Image:
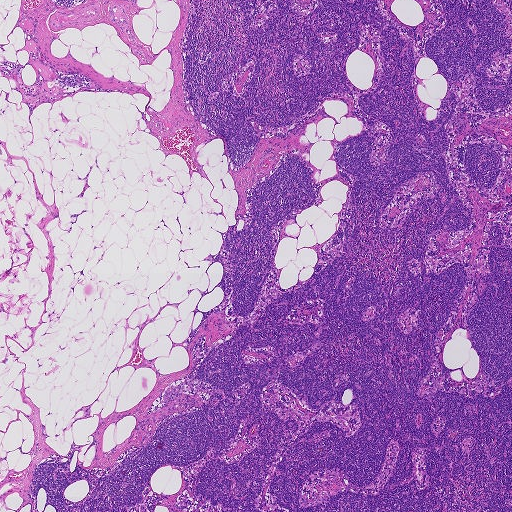
Lymph node section stained with H&E, from a whole-slide image of a breast-cancer sentinel node. Magnification about 2.5×, about 1.9 mm across the frame.
Question:
Does this lymph node field contain metastatic tumour?
Answer:
No, this field holds no outlined metastasis.